H&E-stained section of a sentinel lymph node (breast cancer), from a whole-slide image, viewed at about 20×: the field is about 0.23 mm across.
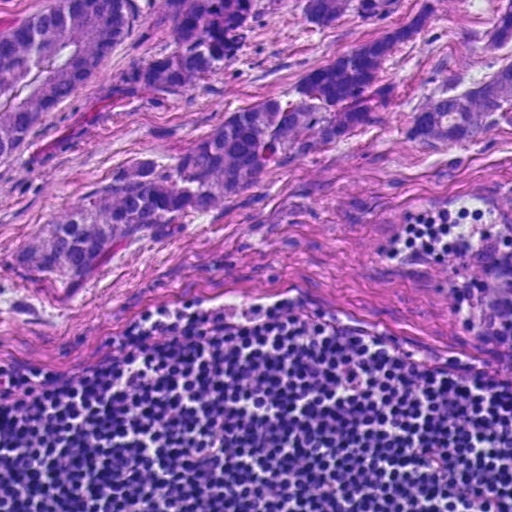
This field holds annotated metastatic tumour.
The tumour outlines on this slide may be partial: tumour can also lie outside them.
Metastatic tumour outline, simplified to 9 points and listed clockwise in crop pixels (x, y): (0, 0), (511, 0), (511, 392), (421, 332), (257, 269), (152, 278), (119, 289), (64, 332), (0, 334).
About 60% of the image area is annotated as tumour.